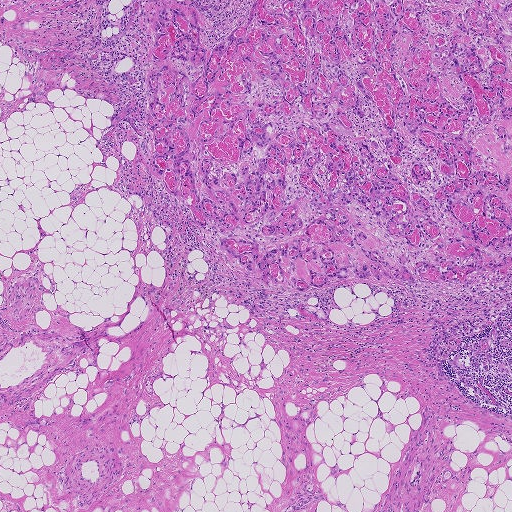
A 1.9-mm field of an H&E-stained sentinel lymph node from a breast-cancer patient (whole-slide image), shown at about 2.5×.
Question: Does this lymph node field contain metastatic tumour?
Answer: Yes.
The outlined metastatic tumour's edge, as a closed clockwise path of 19 points: (511, 0), (511, 263), (464, 281), (328, 278), (300, 291), (264, 285), (226, 259), (226, 237), (198, 226), (146, 171), (155, 148), (144, 121), (153, 68), (145, 32), (156, 9), (179, 1), (196, 8), (209, 51), (253, 3).
Tumour covers about 35% of the frame.